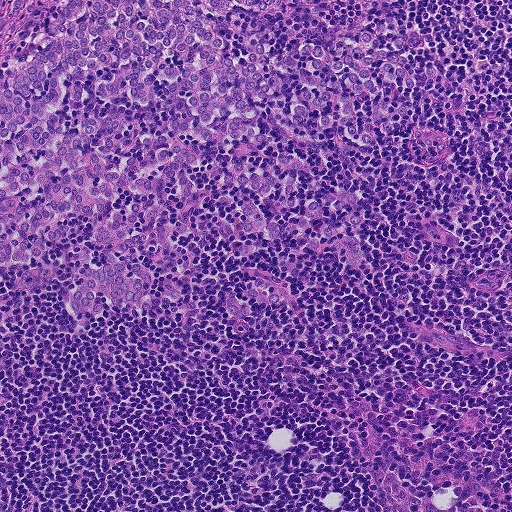
H&E-stained section of a sentinel lymph node (breast cancer), from a whole-slide image, viewed at about 10×: the field is about 0.46 mm across.
Question: Outline the metastatic carcinoma in this image, as closed paths of (x, y) pixel coordinates.
Answer: One metastatic tumour region; its boundary, reduced to 36 corners and listed clockwise: (0, 0), (335, 0), (232, 8), (246, 56), (388, 17), (423, 40), (397, 53), (438, 72), (376, 88), (412, 109), (370, 149), (255, 122), (251, 164), (284, 151), (353, 194), (353, 271), (303, 246), (329, 218), (236, 190), (286, 225), (234, 256), (216, 228), (247, 214), (188, 174), (210, 189), (192, 232), (132, 261), (183, 300), (102, 296), (68, 328), (70, 255), (113, 246), (84, 216), (29, 264), (65, 281), (2, 276).
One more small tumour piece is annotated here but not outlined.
About 35% of this field is tumour.